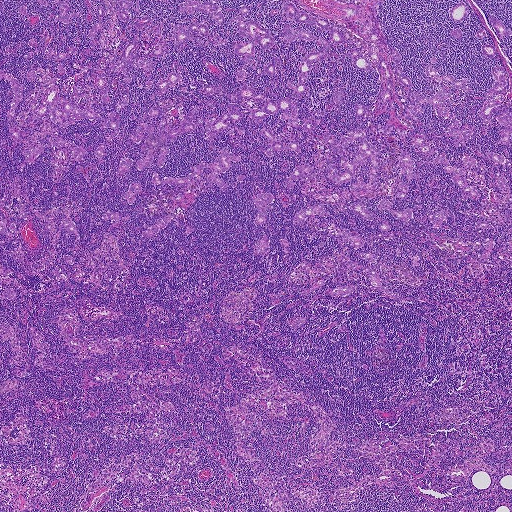
A 1.9-mm field of an H&E-stained sentinel lymph node from a breast-cancer patient (whole-slide image), shown at about 2.5×.
The eight largest tumour regions' boundaries, simplified and listed clockwise, largest first: region 1: (55, 84), (57, 97), (88, 107), (105, 116), (114, 111), (122, 97), (128, 99), (116, 113), (119, 128), (117, 135), (110, 138), (108, 135), (114, 130), (104, 127), (104, 120), (80, 119), (63, 126), (56, 122), (53, 124), (60, 137), (86, 150), (84, 157), (78, 161), (68, 155), (68, 147), (56, 148), (50, 144), (51, 121), (48, 115), (41, 115), (32, 127), (25, 124), (24, 121), (32, 108), (42, 102), (49, 88); region 2: (374, 0), (382, 0), (373, 5), (388, 53), (391, 46), (397, 49), (400, 56), (401, 67), (412, 84), (407, 88), (400, 84), (395, 75), (394, 63), (389, 57), (394, 92), (387, 104), (383, 105), (379, 100), (383, 87), (379, 73), (368, 52), (367, 41), (359, 34), (360, 27), (353, 22), (359, 17), (366, 20), (367, 16), (365, 13), (358, 14), (357, 11), (362, 5), (368, 5); region 3: (356, 127), (380, 151), (377, 188), (357, 191), (349, 188), (357, 181), (369, 182), (368, 159), (355, 167), (355, 176), (348, 181), (337, 184), (329, 179), (328, 164), (333, 164), (338, 175), (347, 166), (340, 166), (340, 155), (324, 142), (323, 133), (328, 131), (333, 139), (339, 140); region 4: (290, 2), (297, 11), (324, 19), (331, 27), (343, 33), (345, 40), (339, 43), (328, 42), (326, 56), (310, 64), (310, 72), (304, 83), (309, 88), (308, 92), (299, 99), (292, 96), (293, 90), (287, 86), (288, 82), (297, 84), (303, 56), (322, 47), (313, 40), (299, 38), (286, 40), (283, 26), (286, 24), (294, 31), (300, 28), (328, 41), (330, 32), (298, 22), (288, 16), (283, 11), (283, 4); region 5: (197, 105), (192, 123), (196, 124), (194, 129), (162, 146), (170, 150), (162, 167), (158, 164), (157, 146), (151, 163), (144, 169), (136, 167), (136, 162), (147, 154), (147, 149), (144, 153), (140, 151), (147, 133), (142, 132), (142, 141), (138, 143), (130, 138), (132, 129), (144, 123), (154, 131), (161, 116), (148, 115), (150, 107), (159, 107), (165, 123), (171, 120), (171, 127), (180, 123); region 6: (500, 66), (506, 71), (505, 78), (508, 88), (507, 92), (497, 95), (496, 98), (501, 103), (496, 113), (498, 114), (502, 110), (509, 110), (511, 116), (511, 137), (510, 146), (500, 143), (498, 132), (508, 128), (498, 123), (497, 115), (492, 116), (489, 123), (486, 124), (482, 123), (479, 113), (486, 101), (487, 90), (494, 83), (495, 80), (492, 70), (494, 67); region 7: (226, 147), (240, 158), (238, 162), (230, 160), (229, 169), (220, 173), (218, 177), (226, 181), (228, 186), (222, 191), (216, 185), (208, 182), (206, 178), (216, 169), (214, 168), (205, 168), (200, 176), (190, 186), (153, 183), (152, 174), (156, 171), (159, 180), (168, 177), (182, 178), (190, 174), (194, 166), (202, 161), (214, 162); region 8: (246, 5), (248, 11), (243, 16), (245, 23), (255, 21), (260, 27), (268, 29), (274, 45), (265, 49), (262, 49), (257, 44), (254, 49), (255, 60), (242, 63), (240, 60), (243, 59), (241, 55), (235, 52), (235, 41), (242, 44), (249, 42), (249, 38), (238, 36), (236, 23), (233, 22), (228, 24), (228, 20), (240, 15), (240, 8).
Region 3 encloses a non-tumour hole of about 10% of its area.
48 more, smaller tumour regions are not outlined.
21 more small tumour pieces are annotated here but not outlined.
The annotated tumour makes up about 10% of the crop.